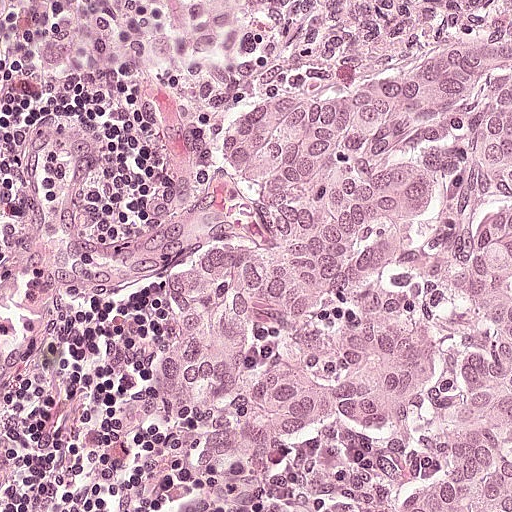
This is a crop of a whole-slide image: an H&E-stained breast-cancer sentinel lymph node section at roughly 20× magnification (the crop spans about 0.25 mm).
Question: Outline the metastatic carcinoma in this image, as closed paths of (x, y) pixel coordinates.
Answer: The outlined metastatic tumour's edge, as a closed clockwise path of 24 points: (164, 0), (511, 0), (511, 511), (190, 511), (209, 442), (164, 387), (159, 360), (183, 340), (172, 286), (142, 313), (75, 308), (48, 381), (0, 408), (0, 262), (36, 234), (22, 142), (50, 122), (77, 126), (104, 178), (94, 245), (149, 232), (164, 176), (144, 95), (166, 68).
Tumour covers about 75% of the frame.